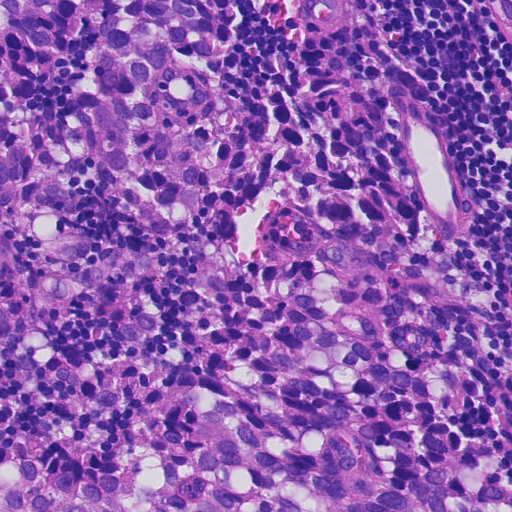
A 0.23-mm field of an H&E-stained sentinel lymph node from a breast-cancer patient (whole-slide image), shown at about 20×.
Two metastatic tumour regions, each outlined as a closed clockwise path in crop pixels (x, y), largest first: region 1: (336, 230), (383, 242), (462, 298), (494, 335), (511, 511), (0, 511), (0, 451), (96, 473), (128, 453), (156, 386), (186, 367), (204, 336), (269, 303); region 2: (0, 0), (212, 0), (232, 18), (216, 67), (272, 116), (276, 162), (250, 218), (223, 248), (148, 222), (83, 158), (74, 188), (106, 272), (51, 330), (42, 369), (6, 352).
The annotated tumour makes up about 60% of the crop.